Question: 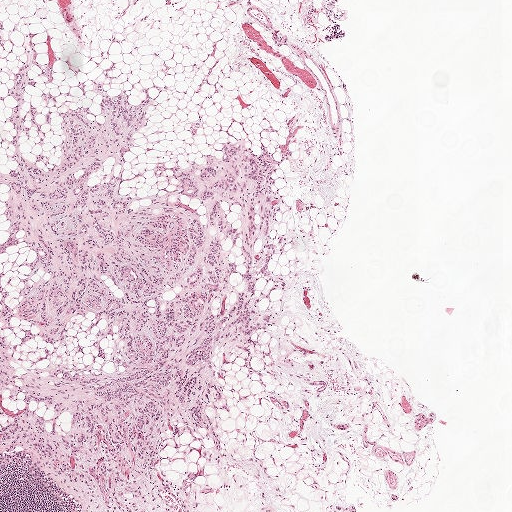
This is a crop of a whole-slide image: an H&E-stained breast-cancer sentinel lymph node section at roughly 2.5× magnification (the crop spans about 2.0 mm).
Roughly what share of this field is metastatic tumour?

Choices:
 (A) about 50% or more
 (B) about 5% or less
 (C) about 10% to 20%
 (D) about 25% to 45%
 (E) none: no tumour is outlined

Answer: (D) about 25% to 45%
Outlines of four tumour regions, largest first (closed clockwise paths, crop pixels): region 1: (25, 49), (52, 67), (28, 70), (46, 137), (21, 149), (58, 164), (59, 113), (103, 123), (112, 61), (108, 94), (151, 92), (128, 210), (159, 162), (226, 141), (266, 162), (272, 320), (252, 356), (213, 358), (233, 416), (113, 478), (0, 458), (6, 90); region 2: (193, 122), (199, 123), (199, 128), (196, 131), (198, 134), (193, 137), (191, 137), (190, 132), (187, 130); region 3: (48, 91), (51, 94), (56, 97), (57, 102), (55, 102), (41, 99), (41, 95), (44, 93), (48, 92); region 4: (49, 111), (51, 111), (52, 112), (52, 113), (50, 116), (51, 124), (47, 126), (45, 126), (46, 120), (44, 114).
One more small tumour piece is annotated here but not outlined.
About 30% of the field is tumour.